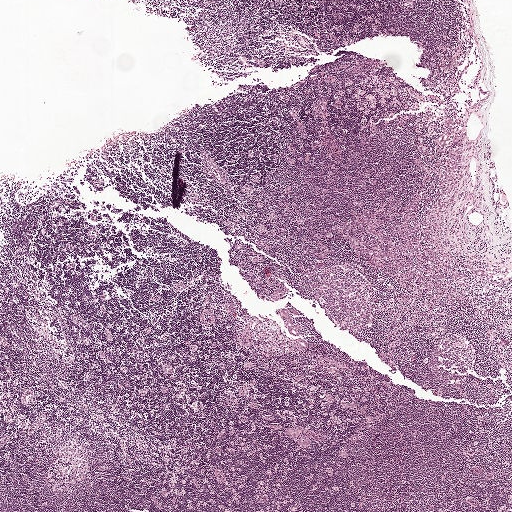
A 2.0-mm field of an H&E-stained sentinel lymph node from a breast-cancer patient (whole-slide image), shown at about 2.5×.
The outlined metastatic tumour's edge, as a closed clockwise path of 22 points: (449, 114), (467, 123), (472, 132), (463, 171), (436, 223), (434, 238), (481, 265), (487, 273), (486, 279), (478, 278), (445, 293), (436, 292), (423, 281), (387, 276), (341, 244), (336, 225), (350, 210), (394, 196), (410, 199), (427, 188), (438, 165), (443, 124).
About 5% of the image area is annotated as tumour.